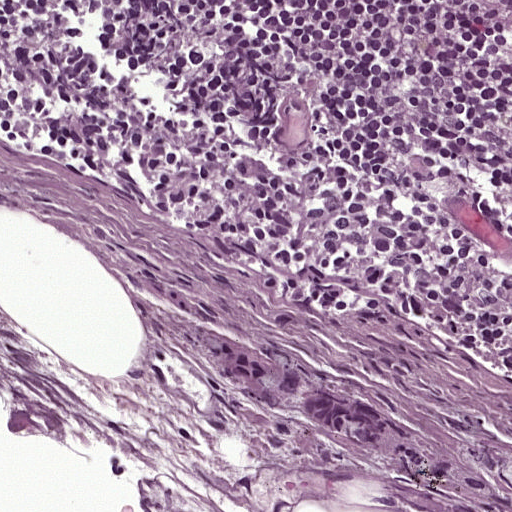
This is a crop of a whole-slide image: an H&E-stained breast-cancer sentinel lymph node section at roughly 20× magnification (the crop spans about 0.25 mm).
Question: Show where the tumour is in this image.
Answer: One metastatic tumour region; its boundary, reduced to 8 corners and listed clockwise: (210, 331), (304, 371), (400, 419), (399, 445), (367, 445), (342, 439), (239, 386), (197, 349).
About 5% of this field is tumour.